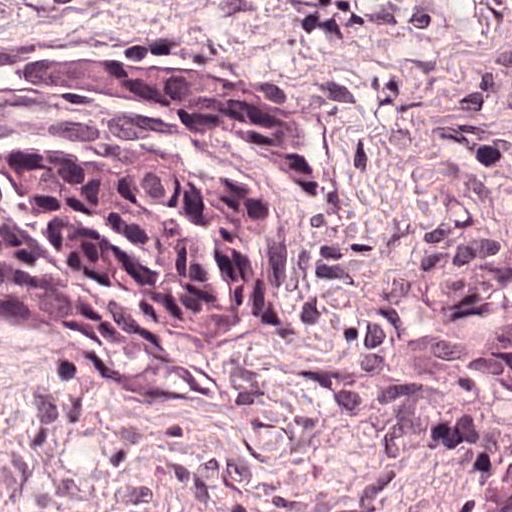
Lymph node section stained with H&E, from a whole-slide image of a breast-cancer sentinel node. Magnification about 40×, about 0.12 mm across the frame.
Metastatic tumour outline, simplified to 7 points and listed clockwise in crop pixels (x, y): (8, 57), (286, 85), (324, 212), (292, 331), (259, 349), (80, 349), (0, 331).
Tumour covers about 35% of the frame.